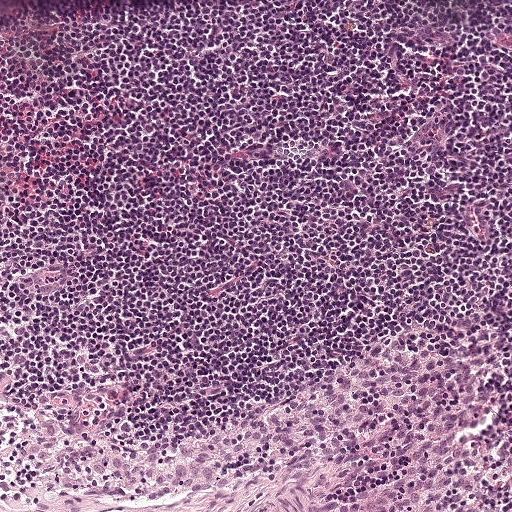
Lymph node section stained with H&E, from a whole-slide image of a breast-cancer sentinel node. Magnification about 10×, about 0.5 mm across the frame.
Question: Is any metastatic breast cancer visible in this crop?
Answer: No: no metastatic tumour is outlined anywhere in this field.